Question: 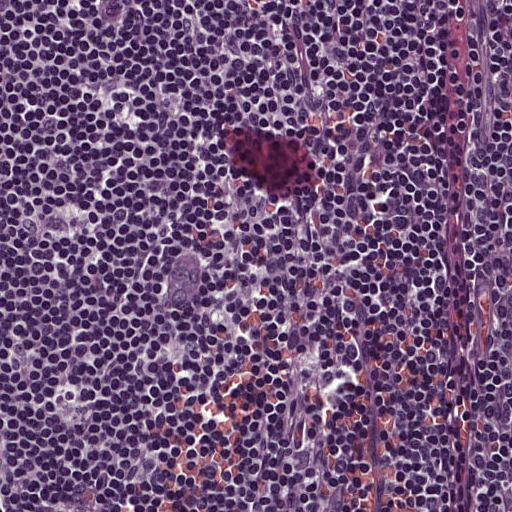
At roughly what magnification is this field shown?

Choices:
 (A) about 10×
 (B) about 20×
 (C) about 5×
 (D) about 2.5×
 (E) about 40×

Answer: (B) about 20×
Lymph node section stained with H&E, from a whole-slide image of a breast-cancer sentinel node. Magnification about 20×, about 0.25 mm across the frame.